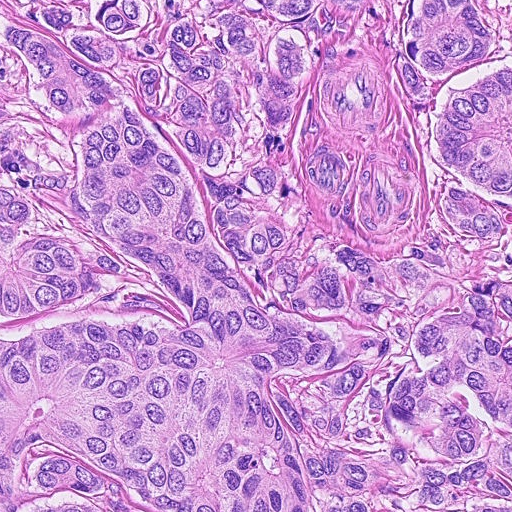
Lymph node section stained with H&E, from a whole-slide image of a breast-cancer sentinel node. Magnification about 20×, about 0.23 mm across the frame.
Metastatic tumour covers the whole field.
The annotated tumour makes up over 95% of the crop.